Question: 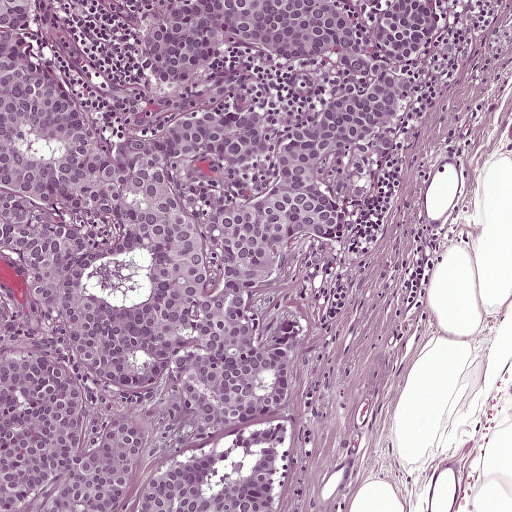
About what magnification does this crop show?

Choices:
 (A) about 5×
 (B) about 10×
 (C) about 2.5×
 (D) about 20×
 (E) about 40×

Answer: (B) about 10×
A 0.5-mm field of an H&E-stained sentinel lymph node from a breast-cancer patient (whole-slide image), shown at about 10×.
One metastatic tumour region; its boundary, reduced to 24 corners and listed clockwise: (0, 0), (34, 0), (78, 113), (122, 135), (198, 105), (279, 123), (329, 103), (324, 76), (246, 57), (205, 88), (123, 90), (140, 69), (120, 49), (157, 0), (450, 0), (412, 114), (320, 162), (338, 238), (297, 250), (261, 307), (310, 327), (284, 384), (274, 502), (0, 511).
Tumour covers about 60% of the frame.